Question: 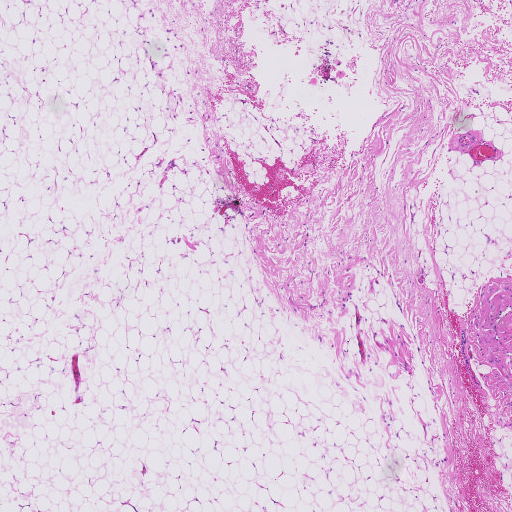
At roughly what magnification is this field shown?

Choices:
 (A) about 5×
 (B) about 2.5×
 (C) about 20×
 (D) about 40×
 (E) about 10×

Answer: (B) about 2.5×
Lymph node section stained with H&E, from a whole-slide image of a breast-cancer sentinel node. Magnification about 2.5×, about 1.9 mm across the frame.